Lymph node section stained with H&E, from a whole-slide image of a breast-cancer sentinel node. Magnification about 20×, about 0.23 mm across the frame.
Question: 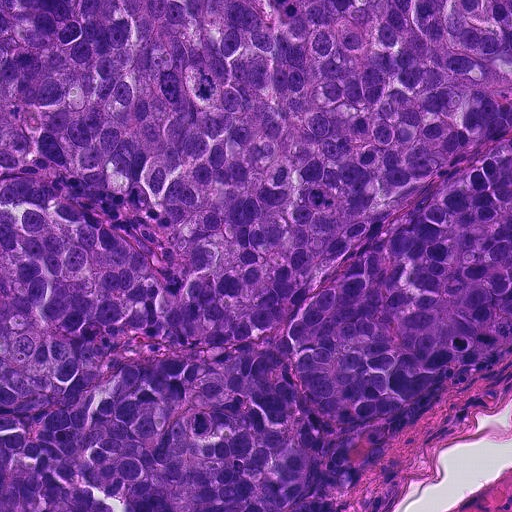
Roughly what share of this field is metastatic tumour?

Choices:
 (A) none: no tumour is outlined
 (B) about 50% or more
 (C) about 10% to 20%
 (D) about 5% or less
 (E) about 25% to 45%

Answer: (B) about 50% or more
About 90% of the field is tumour.
Metastatic tumour outline, simplified to 12 points and listed clockwise in crop pixels (x, y): (0, 0), (511, 0), (511, 351), (449, 376), (394, 420), (328, 439), (326, 470), (287, 511), (123, 511), (104, 499), (109, 511), (0, 511).